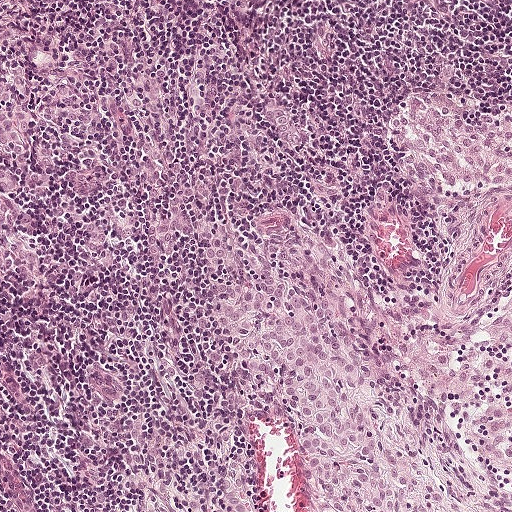
A 0.5-mm field of an H&E-stained sentinel lymph node from a breast-cancer patient (whole-slide image), shown at about 10×.
The outlined metastatic tumour's edge, as a closed clockwise path of 22 points: (226, 243), (243, 245), (286, 270), (304, 290), (322, 294), (353, 321), (374, 361), (381, 407), (398, 451), (414, 470), (424, 471), (420, 492), (407, 496), (406, 511), (314, 511), (305, 426), (272, 402), (243, 360), (200, 333), (222, 304), (222, 272), (208, 256).
The annotated tumour makes up about 10% of the crop.